Image:
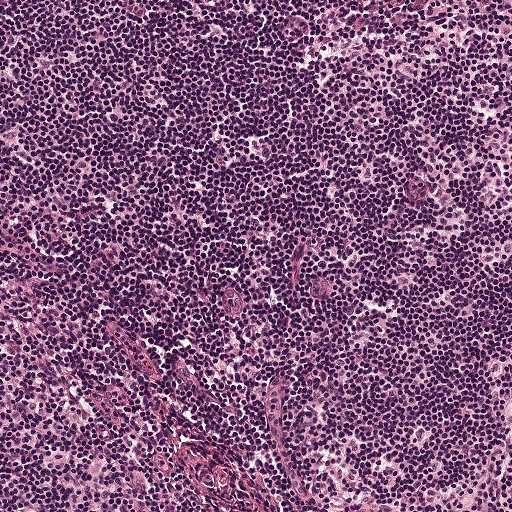
Lymph node section stained with H&E, from a whole-slide image of a breast-cancer sentinel node. Magnification about 10×, about 0.5 mm across the frame.
Question:
Is there metastatic carcinoma in this field?
Answer:
No. No metastatic tumour is outlined in this field.